Lymph node section stained with H&E, from a whole-slide image of a breast-cancer sentinel node. Magnification about 2.5×, about 2.0 mm across the frame.
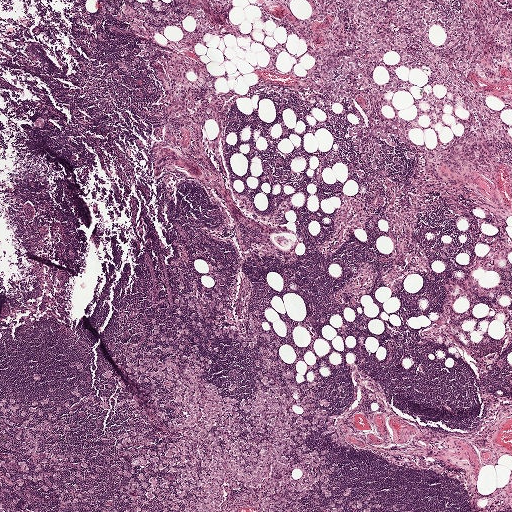
Metastatic tumour is annotated in this field.
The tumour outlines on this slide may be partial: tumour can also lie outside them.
Metastatic tumour outline, simplified to 18 points and listed clockwise in crop pixels (x, y): (151, 326), (201, 351), (232, 398), (254, 392), (257, 360), (275, 349), (296, 384), (328, 403), (333, 427), (311, 442), (325, 456), (335, 491), (371, 511), (0, 511), (0, 400), (116, 385), (165, 428), (127, 370).
About 15% of the image area is annotated as tumour.